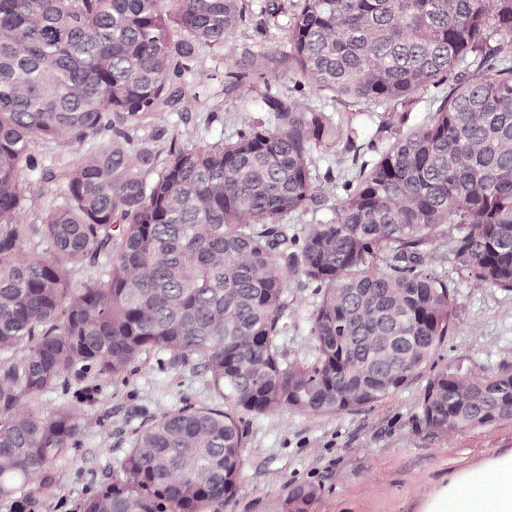
H&E-stained section of a sentinel lymph node (breast cancer), from a whole-slide image, viewed at about 20×: the field is about 0.25 mm across.
Tumour region outline (a closed clockwise path, crop pixels): (0, 0), (511, 0), (511, 423), (453, 443), (346, 408), (324, 461), (326, 511), (0, 511).
About 95% of this field is tumour.